Question: 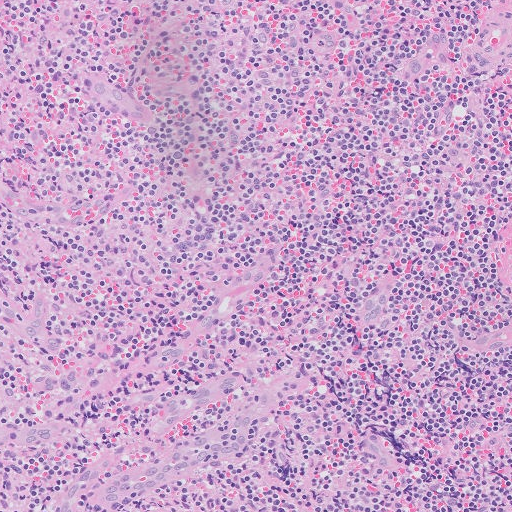
About what magnification does this crop show?

Choices:
 (A) about 2.5×
 (B) about 10×
 (C) about 5×
 (D) about 20×
 (E) about 40×

Answer: (B) about 10×
H&E-stained section of a sentinel lymph node (breast cancer), from a whole-slide image, viewed at about 10×: the field is about 0.51 mm across.